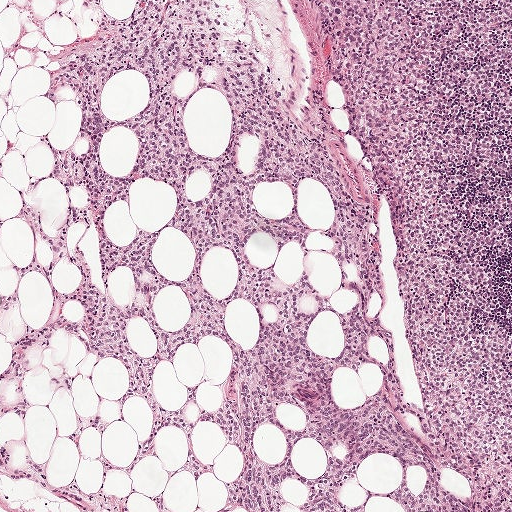
This is a crop of a whole-slide image: an H&E-stained breast-cancer sentinel lymph node section at roughly 5× magnification (the crop spans about 1 mm).
This field holds annotated metastatic tumour.
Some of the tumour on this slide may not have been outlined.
Tumour region outline (a closed clockwise path, crop pixels): (116, 0), (224, 0), (239, 27), (304, 85), (382, 226), (383, 292), (423, 424), (405, 231), (348, 96), (325, 0), (511, 0), (511, 511), (0, 511), (0, 314), (93, 229), (72, 150), (72, 72).
About 85% of the image area is annotated as tumour.